H&E-stained section of a sentinel lymph node (breast cancer), from a whole-slide image, viewed at about 2.5×: the field is about 2.0 mm across.
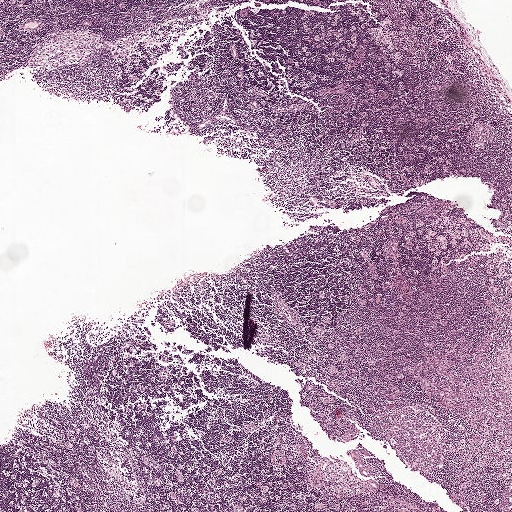
The outlined metastatic tumour's edge, as a closed clockwise path of 19 points: (511, 294), (511, 352), (504, 375), (511, 386), (511, 434), (505, 433), (494, 422), (464, 420), (430, 397), (422, 395), (412, 385), (407, 368), (408, 362), (426, 348), (442, 346), (464, 337), (481, 340), (491, 336), (505, 316).
About 5% of this field is tumour.